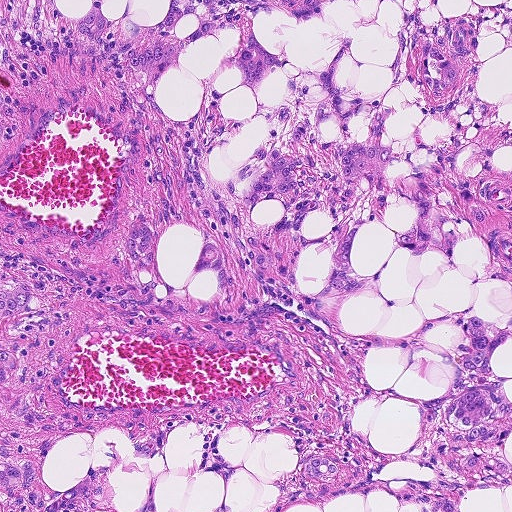
A 0.46-mm field of an H&E-stained sentinel lymph node from a breast-cancer patient (whole-slide image), shown at about 10×.
Three metastatic tumour regions, each outlined as a closed clockwise path in crop pixels (x, y), largest first: region 1: (0, 0), (511, 0), (511, 204), (484, 179), (495, 223), (452, 267), (386, 210), (350, 259), (388, 258), (396, 301), (337, 314), (403, 338), (475, 306), (511, 333), (490, 363), (511, 488), (273, 509), (282, 435), (403, 455), (409, 400), (453, 376), (274, 324), (71, 302), (4, 390); region 2: (0, 435), (22, 455), (46, 458), (42, 471), (47, 484), (58, 491), (72, 488), (91, 468), (104, 467), (116, 492), (112, 505), (116, 511), (0, 511); region 3: (151, 477), (154, 490), (155, 504), (159, 511), (134, 511), (142, 502).
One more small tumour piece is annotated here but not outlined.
The annotated tumour makes up about 70% of the crop.